Question: 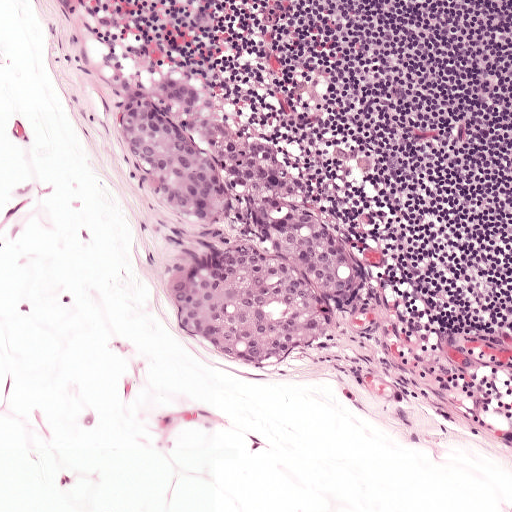
A 0.5-mm field of an H&E-stained sentinel lymph node from a breast-cancer patient (whole-slide image), shown at about 10×.
Roughly what share of this field is metastatic tumour?

Choices:
 (A) about 50% or more
 (B) about 10% to 20%
 (C) none: no tumour is outlined
 (D) about 25% to 45%
 (E) about 5% or less

Answer: (B) about 10% to 20%
About 15% of the field is tumour.
The outlined metastatic tumour's edge, as a closed clockwise path of 22 points: (150, 74), (176, 76), (262, 135), (300, 202), (344, 228), (366, 273), (358, 296), (334, 306), (315, 352), (266, 364), (192, 344), (171, 326), (163, 302), (172, 278), (241, 249), (271, 246), (215, 178), (222, 219), (179, 219), (138, 192), (116, 116), (126, 94).
Question: 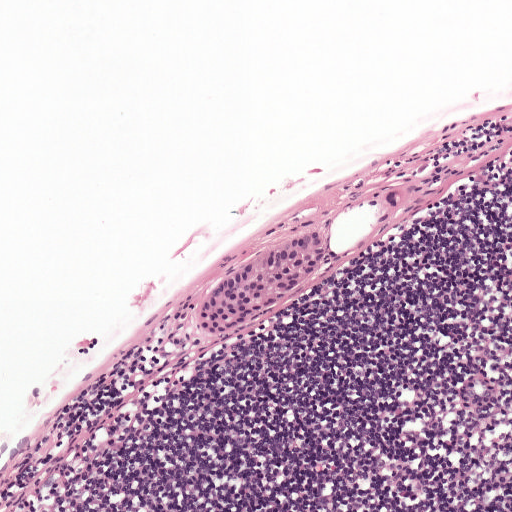
Lymph node section stained with H&E, from a whole-slide image of a breast-cancer sentinel node. Magnification about 10×, about 0.5 mm across the frame.
Roughly what share of this field is metastatic tumour?

Choices:
 (A) about 25% to 45%
 (B) about 50% or more
 (C) none: no tumour is outlined
 (D) about 10% to 20%
 (E) about 5% or less

Answer: (E) about 5% or less
Tumour region outline (a closed clockwise path, crop pixels): (316, 228), (324, 235), (322, 266), (270, 308), (224, 335), (200, 331), (195, 316), (210, 292), (227, 272), (285, 232).
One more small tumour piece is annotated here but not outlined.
About 5% of the field is tumour.
Question: 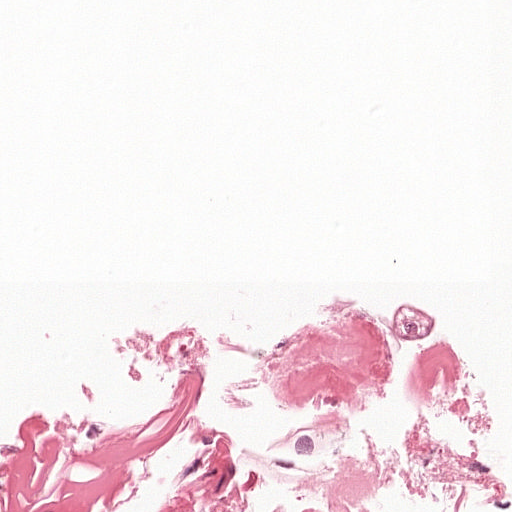
A 0.25-mm field of an H&E-stained sentinel lymph node from a breast-cancer patient (whole-slide image), shown at about 20×.
Roughly what share of this field is metastatic tumour?

Choices:
 (A) none: no tumour is outlined
 (B) about 10% to 20%
 (C) about 50% or more
 (D) about 5% or less
 (E) about 25% to 45%

Answer: (D) about 5% or less
The outlined metastatic tumour's edge, as a closed clockwise path of 11 points: (305, 427), (339, 428), (343, 435), (341, 447), (334, 458), (318, 459), (294, 456), (284, 451), (261, 452), (268, 442), (292, 428).
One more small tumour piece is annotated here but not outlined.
Under 5% of the field is tumour.
Question: 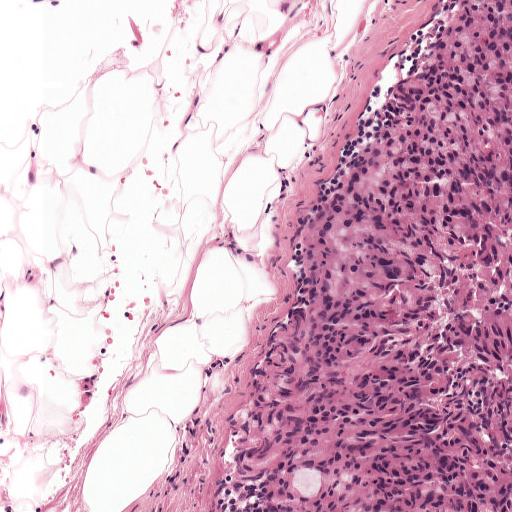
Lymph node section stained with H&E, from a whole-slide image of a breast-cancer sentinel node. Magnification about 10×, about 0.5 mm across the frame.
Roughly what share of this field is metastatic tumour?

Choices:
 (A) about 50% or more
 (B) about 10% to 20%
 (C) about 25% to 45%
 (D) none: no tumour is outlined
 (E) about 5% or less

Answer: (C) about 25% to 45%
About 40% of the field is tumour.
Tumour region outline (a closed clockwise path, crop pixels): (442, 0), (511, 0), (511, 511), (198, 511), (208, 456), (280, 304), (312, 203).